This is a crop of a whole-slide image: an H&E-stained breast-cancer sentinel lymph node section at roughly 20× magnification (the crop spans about 0.25 mm).
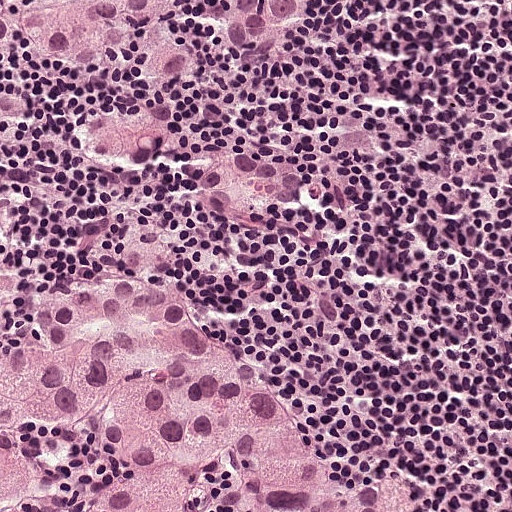
Question: Is there metastatic carcinoma in this field?
Answer: Yes.
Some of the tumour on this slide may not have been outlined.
Outlines of six tumour regions, largest first (closed clockwise paths, crop pixels): region 1: (156, 220), (175, 230), (173, 252), (148, 269), (182, 286), (196, 318), (280, 394), (343, 484), (405, 474), (416, 511), (0, 511), (0, 339), (25, 334), (60, 277), (140, 268), (112, 248), (124, 224); region 2: (2, 0), (178, 0), (168, 25), (186, 43), (198, 65), (176, 84), (155, 84), (141, 70), (148, 26), (94, 74), (32, 53), (17, 28), (2, 53); region 3: (264, 140), (298, 160), (309, 204), (278, 225), (240, 232), (202, 210), (191, 180), (210, 152); region 4: (230, 0), (324, 0), (310, 16), (291, 54), (256, 74), (232, 64), (215, 38), (218, 12); region 5: (170, 100), (187, 129), (156, 168), (131, 168), (100, 164), (79, 145), (74, 118), (96, 114), (133, 114), (148, 104); region 6: (0, 78), (26, 100), (26, 121), (0, 119).
About 35% of the image area is annotated as tumour.